Question: 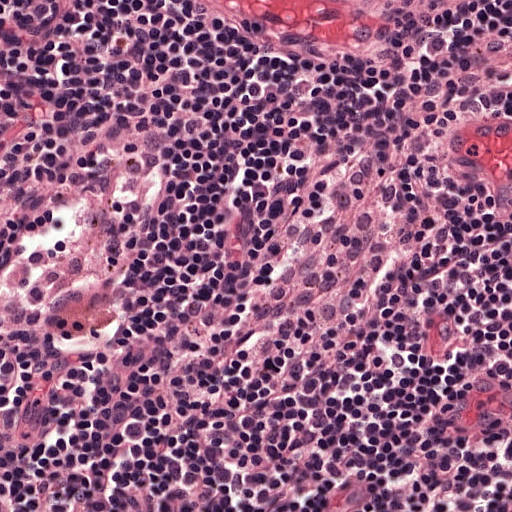
About what magnification does this crop show?

Choices:
 (A) about 40×
 (B) about 20×
 (C) about 5×
 (D) about 2.5×
 (E) about 10×

Answer: (B) about 20×
H&E-stained section of a sentinel lymph node (breast cancer), from a whole-slide image, viewed at about 20×: the field is about 0.25 mm across.